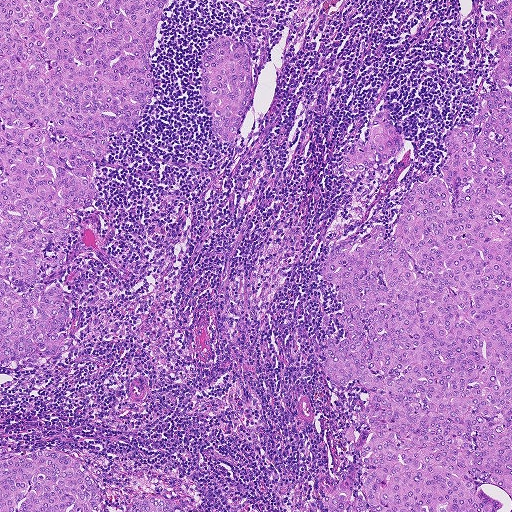
This is a crop of a whole-slide image: an H&E-stained breast-cancer sentinel lymph node section at roughly 5× magnification (the crop spans about 0.93 mm).
Question: Does this lymph node field contain metastatic tumour?
Answer: Yes.
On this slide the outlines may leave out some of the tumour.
Boundaries of seven metastatic tumour regions, simplified and listed clockwise, largest first: region 1: (511, 0), (511, 511), (325, 511), (338, 483), (366, 500), (360, 450), (373, 432), (345, 434), (373, 389), (328, 380), (327, 341), (347, 334), (322, 259), (375, 225), (390, 237), (414, 184), (440, 176), (452, 128), (482, 128), (498, 53), (485, 42), (495, 14), (481, 6); region 2: (0, 0), (168, 0), (148, 52), (152, 98), (133, 126), (108, 140), (94, 162), (95, 199), (46, 249), (46, 256), (66, 262), (39, 269), (38, 285), (57, 282), (69, 296), (62, 327), (67, 345), (2, 368); region 3: (58, 450), (70, 455), (81, 462), (96, 483), (100, 502), (94, 511), (0, 511), (0, 462), (37, 451); region 4: (216, 36), (224, 36), (246, 44), (251, 59), (251, 94), (237, 140), (230, 142), (215, 135), (211, 112), (204, 107), (202, 68), (206, 45), (213, 43); region 5: (380, 112), (387, 115), (401, 135), (402, 143), (395, 158), (383, 168), (354, 174), (346, 173), (341, 167), (346, 152), (351, 146), (359, 145), (366, 141), (370, 125); region 6: (142, 495), (148, 495), (167, 499), (195, 511), (127, 511), (136, 499); region 7: (233, 0), (268, 0), (267, 3), (262, 7), (256, 8), (249, 8), (243, 5).
The annotated tumour makes up about 40% of the crop.